Image:
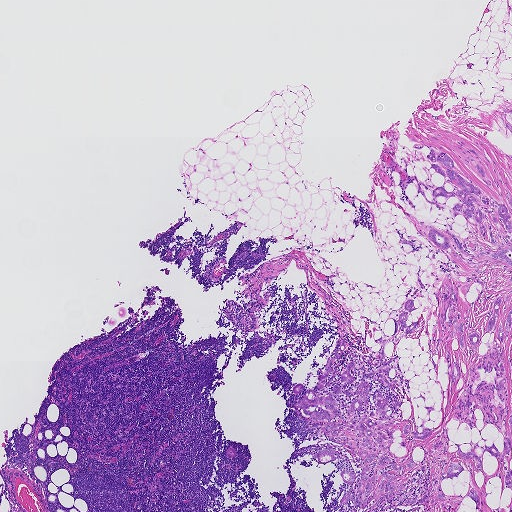
H&E-stained section of a sentinel lymph node (breast cancer), from a whole-slide image, viewed at about 2.5×: the field is about 1.9 mm across.
Question:
Where is the metastatic tumour in this field?
Answer:
Outlines of eight tumour regions, largest first (closed clockwise paths, crop pixels): region 1: (511, 414), (511, 448), (505, 456), (508, 473), (511, 469), (511, 488), (502, 489), (503, 465), (500, 478), (486, 481), (485, 491), (491, 492), (478, 511), (467, 496), (457, 511), (458, 501), (443, 501), (435, 495), (440, 483), (449, 496), (462, 496), (468, 489), (468, 470), (457, 478), (446, 475), (453, 461), (467, 466), (455, 444), (466, 452), (471, 448), (469, 442), (490, 446), (493, 440), (502, 452); region 2: (457, 140), (463, 141), (464, 143), (463, 148), (472, 148), (478, 153), (488, 178), (492, 182), (494, 178), (495, 179), (499, 184), (498, 189), (493, 183), (494, 188), (491, 185), (489, 188), (474, 167), (462, 160), (458, 156), (456, 142); region 3: (410, 299), (413, 299), (415, 307), (418, 308), (417, 309), (411, 311), (407, 316), (406, 322), (408, 326), (415, 321), (418, 320), (418, 323), (416, 329), (414, 331), (406, 335), (401, 331), (400, 329), (400, 323), (398, 317), (399, 314), (401, 312), (407, 311), (404, 307), (404, 304), (405, 302); region 4: (459, 313), (463, 321), (463, 324), (463, 340), (464, 345), (463, 347), (460, 346), (458, 341), (459, 333), (456, 332), (452, 337), (446, 339), (450, 333), (452, 321), (456, 317), (457, 314); region 5: (511, 309), (511, 324), (510, 327), (506, 342), (503, 337), (502, 343), (498, 339), (496, 334), (500, 319), (504, 330), (506, 324), (507, 313); region 6: (499, 296), (501, 297), (501, 300), (498, 311), (497, 320), (495, 326), (491, 330), (488, 330), (486, 329), (486, 326), (489, 317), (492, 313), (493, 303), (496, 298); region 7: (328, 448), (333, 449), (337, 452), (338, 454), (337, 456), (334, 459), (331, 459), (329, 455), (326, 455), (322, 457), (322, 459), (320, 460), (314, 459), (313, 456), (313, 454), (319, 451), (324, 449); region 8: (453, 362), (456, 362), (458, 368), (459, 373), (459, 376), (454, 380), (451, 385), (451, 379), (450, 376), (450, 373).
Two more tumour regions are annotated: one covers about 5% of the frame and lies mostly in its bottom right; one covers under 5% of the frame and lies mostly in its top right.
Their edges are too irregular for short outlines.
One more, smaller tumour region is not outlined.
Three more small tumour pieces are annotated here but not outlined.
Tumour covers about 5% of the frame.

Image:
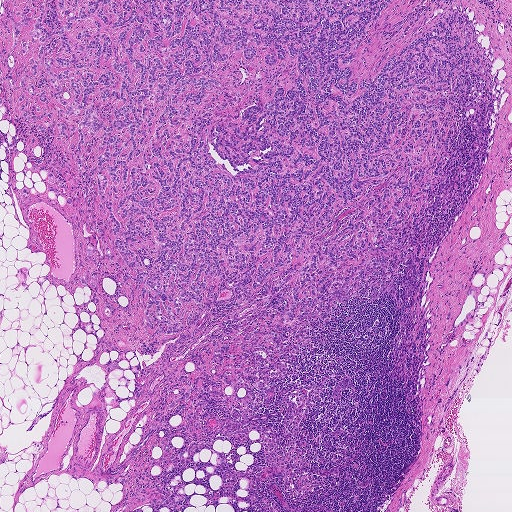
Lymph node section stained with H&E, from a whole-slide image of a breast-cancer sentinel node. Magnification about 2.5×, about 1.9 mm across the frame.
Question:
Where is the metastatic tumour in this field?
Answer:
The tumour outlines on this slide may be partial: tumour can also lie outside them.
Outlines of four tumour regions, largest first (closed clockwise paths, crop pixels): region 1: (394, 0), (360, 81), (463, 3), (497, 119), (415, 302), (351, 297), (298, 355), (254, 338), (250, 407), (206, 375), (194, 432), (155, 430), (211, 349), (167, 364), (180, 333), (144, 326), (107, 258), (103, 128), (81, 173), (78, 133), (19, 112), (26, 1); region 2: (93, 270), (97, 273), (98, 289), (97, 292), (88, 283), (84, 284), (80, 282), (79, 278), (81, 274), (84, 271), (88, 273), (90, 278); region 3: (106, 302), (110, 302), (116, 308), (120, 316), (116, 317), (113, 315), (107, 317), (103, 315), (103, 306); region 4: (88, 244), (92, 246), (94, 249), (97, 257), (96, 264), (89, 260), (86, 252), (86, 247).
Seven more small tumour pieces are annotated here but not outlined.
About 50% of the image area is annotated as tumour.

Image:
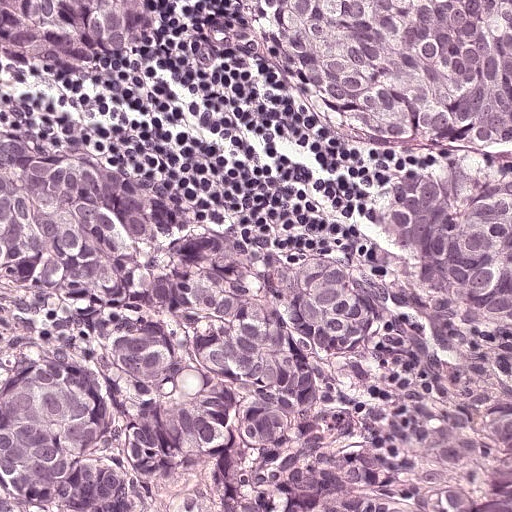
Lymph node section stained with H&E, from a whole-slide image of a breast-cancer sentinel node. Magnification about 20×, about 0.25 mm across the frame.
Question:
Where is the metastatic tumour in this field?
Answer:
Boundaries of two metastatic tumour regions, simplified and listed clockwise, largest first: region 1: (511, 0), (511, 511), (0, 511), (0, 136), (71, 172), (150, 188), (264, 242), (376, 242), (376, 208), (412, 183), (314, 110), (234, 6); region 2: (0, 0), (203, 0), (180, 65), (164, 90), (142, 108), (89, 121), (3, 99).
Tumour covers about 85% of the frame.

Image:
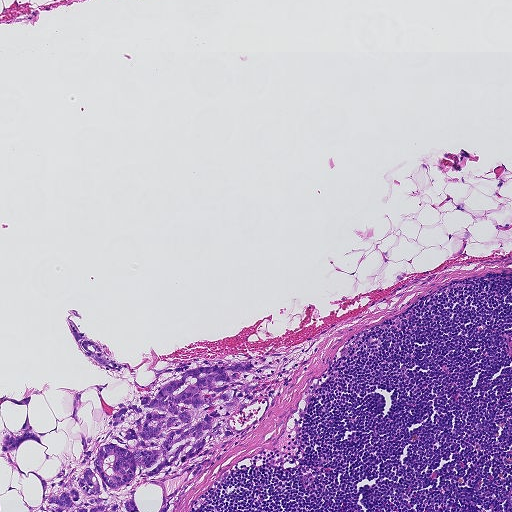
This is a crop of a whole-slide image: an H&E-stained breast-cancer sentinel lymph node section at roughly 5× magnification (the crop spans about 0.93 mm).
Question:
Where is the metastatic tumour in this field?
Answer:
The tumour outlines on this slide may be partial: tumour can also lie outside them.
Metastatic tumour outline, simplified to 37 points and listed clockwise in crop pixels (x, y): (77, 309), (78, 329), (129, 364), (141, 384), (185, 361), (280, 351), (326, 336), (278, 436), (218, 476), (188, 511), (29, 511), (41, 485), (16, 468), (12, 452), (0, 453), (3, 428), (18, 428), (24, 405), (0, 405), (0, 396), (30, 391), (32, 425), (57, 428), (44, 447), (17, 447), (23, 470), (49, 480), (80, 455), (70, 388), (88, 389), (79, 406), (88, 442), (133, 389), (125, 369), (108, 372), (83, 356), (66, 311).
The annotated tumour makes up about 10% of the crop.